Question: 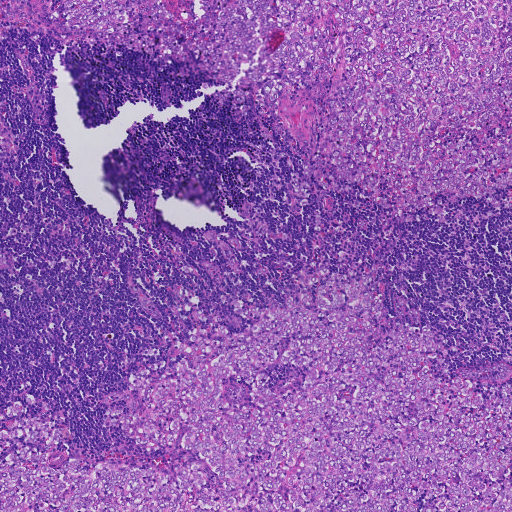
A 0.93-mm field of an H&E-stained sentinel lymph node from a breast-cancer patient (whole-slide image), shown at about 5×.
About how much of this crop is taken up by metastatic carcinoma?

Choices:
 (A) about 50% or more
 (B) none: no tumour is outlined
 (C) about 25% to 45%
 (D) about 5% or less
 (E) about 10% to 20%

Answer: (A) about 50% or more
Boundaries of two metastatic tumour regions, simplified and listed clockwise, largest first: region 1: (322, 267), (374, 280), (368, 338), (425, 324), (456, 376), (511, 385), (511, 511), (0, 511), (0, 428), (27, 394), (61, 415), (56, 468), (200, 460), (107, 410), (146, 410), (130, 379), (188, 359), (203, 314), (237, 334), (259, 316), (236, 298), (266, 311), (302, 285), (314, 306); region 2: (61, 0), (159, 0), (189, 21), (202, 2), (511, 0), (511, 186), (487, 193), (495, 212), (436, 193), (440, 212), (403, 211), (383, 178), (372, 193), (338, 180), (325, 189), (311, 173), (300, 205), (290, 176), (302, 178), (316, 116), (304, 89), (248, 116), (196, 55), (60, 30).
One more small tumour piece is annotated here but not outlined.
About 50% of the field is tumour.